Question: 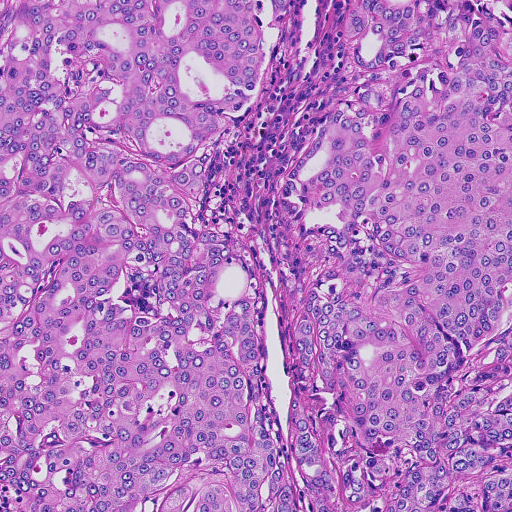
At roughly what magnification is this field shown?

Choices:
 (A) about 20×
 (B) about 10×
 (C) about 40×
 (D) about 5×
 (E) about 2.5×

Answer: (B) about 10×
Lymph node section stained with H&E, from a whole-slide image of a breast-cancer sentinel node. Magnification about 10×, about 0.46 mm across the frame.
Metastatic tumour outline, simplified to 16 points and listed clockwise in crop pixels (x, y): (0, 0), (304, 0), (222, 141), (203, 214), (247, 238), (268, 270), (265, 342), (284, 437), (294, 310), (322, 243), (288, 176), (348, 84), (342, 0), (511, 0), (511, 511), (0, 511).
The annotated tumour makes up about 90% of the crop.